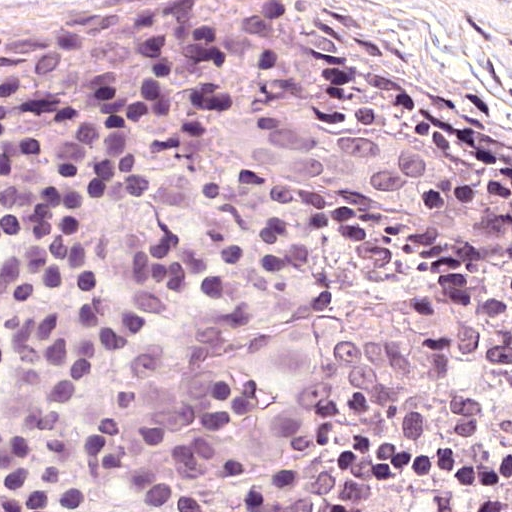
This is a crop of a whole-slide image: an H&E-stained breast-cancer sentinel lymph node section at roughly 40× magnification (the crop spans about 0.12 mm).
Two metastatic tumour regions, each outlined as a closed clockwise path in crop pixels (x, y), largest first: region 1: (285, 308), (383, 315), (406, 333), (409, 374), (358, 424), (269, 478), (196, 486), (121, 472), (99, 431), (121, 387); region 2: (217, 100), (315, 100), (445, 145), (487, 204), (486, 227), (470, 242), (451, 242), (424, 229), (392, 225), (338, 193), (288, 181), (267, 159), (224, 140), (213, 125).
Tumour covers about 20% of the frame.